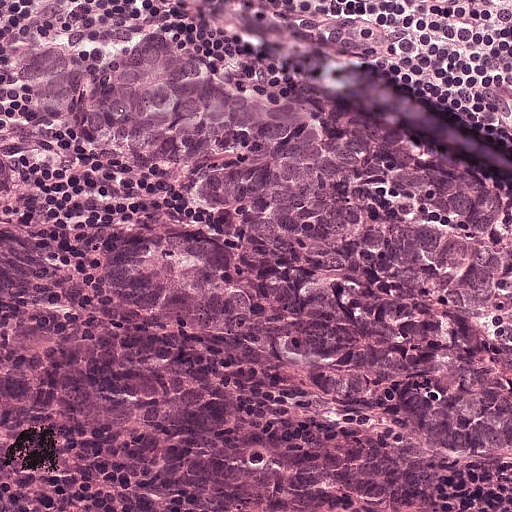
This is a crop of a whole-slide image: an H&E-stained breast-cancer sentinel lymph node section at roughly 20× magnification (the crop spans about 0.25 mm).
Boundaries of two metastatic tumour regions, simplified and listed clockwise, largest first: region 1: (62, 32), (109, 51), (154, 35), (234, 80), (307, 92), (464, 162), (511, 214), (507, 298), (493, 314), (464, 314), (359, 292), (184, 217), (141, 178), (41, 128), (16, 72), (30, 44); region 2: (118, 237), (191, 239), (333, 308), (369, 310), (468, 348), (498, 346), (510, 358), (511, 480), (246, 368), (172, 353), (100, 286), (94, 261).
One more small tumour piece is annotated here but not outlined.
Tumour covers about 45% of the frame.